Image:
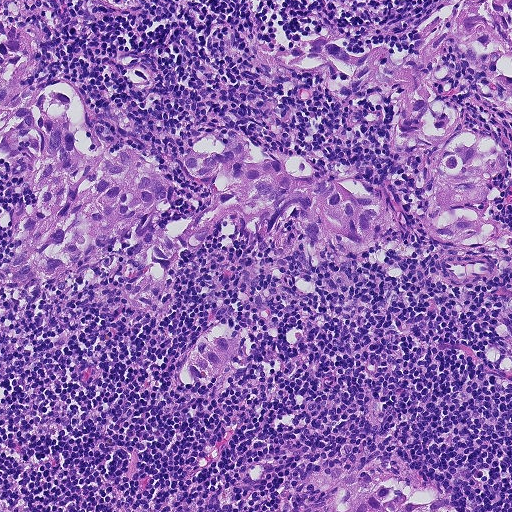
Lymph node section stained with H&E, from a whole-slide image of a breast-cancer sentinel node. Magnification about 10×, about 0.46 mm across the frame.
Question:
Does this lymph node field contain metastatic tumour?
Answer:
Yes.
Boundaries of four metastatic tumour regions, simplified and listed clockwise, largest first: region 1: (0, 21), (41, 30), (46, 55), (25, 83), (64, 79), (96, 118), (163, 158), (176, 207), (186, 216), (211, 204), (212, 185), (198, 184), (184, 163), (205, 130), (232, 128), (319, 165), (345, 159), (377, 185), (395, 219), (384, 244), (306, 251), (294, 227), (281, 222), (264, 240), (231, 219), (176, 253), (174, 294), (160, 317), (122, 304), (115, 292), (133, 272), (116, 256), (63, 280), (0, 282), (13, 211), (37, 201), (26, 162), (0, 159); region 2: (511, 0), (511, 121), (483, 98), (476, 72), (460, 54), (446, 52), (430, 72), (432, 86), (454, 101), (457, 127), (498, 140), (504, 151), (508, 164), (490, 182), (493, 194), (486, 204), (489, 216), (511, 228), (511, 251), (454, 248), (418, 232), (427, 168), (395, 144), (402, 105), (393, 95), (380, 91), (342, 99), (323, 82), (327, 70), (294, 72), (280, 84), (256, 71), (261, 58), (317, 39), (353, 56), (376, 46), (402, 54), (414, 48), (416, 26), (450, 2); region 3: (335, 464), (347, 469), (361, 468), (373, 474), (402, 469), (438, 485), (456, 504), (458, 511), (294, 511), (330, 500), (336, 488), (328, 492), (315, 488), (312, 476); region 4: (225, 322), (247, 338), (234, 362), (225, 372), (199, 382), (185, 382), (177, 372), (202, 336), (214, 328).
The annotated tumour makes up about 30% of the crop.